Question: 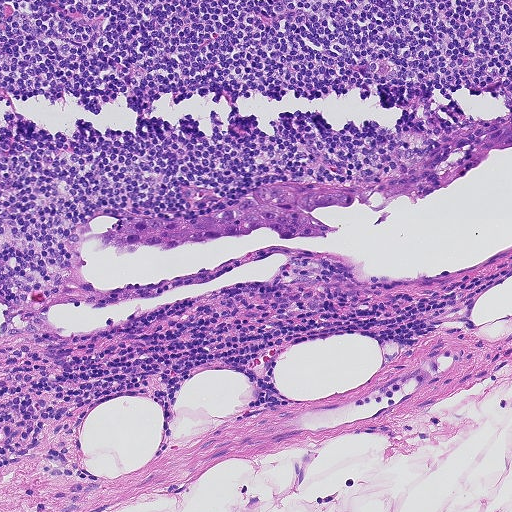
A 0.46-mm field of an H&E-stained sentinel lymph node from a breast-cancer patient (whole-slide image), shown at about 10×.
What fraction of the image area is metastatic tumour?

Choices:
 (A) none: no tumour is outlined
 (B) about 50% or more
 (C) about 5% or less
 (D) about 25% to 45%
 (E) about 10% to 20%

Answer: (C) about 5% or less
About 5% of the field is tumour.
Metastatic tumour outline, simplified to 22 points and listed clockwise in crop pixels (x, y): (511, 112), (511, 146), (490, 151), (480, 165), (423, 202), (408, 194), (378, 211), (355, 199), (341, 209), (310, 213), (340, 228), (308, 239), (259, 229), (192, 244), (108, 244), (98, 232), (129, 216), (198, 218), (277, 181), (345, 189), (362, 184), (411, 167).